Question: 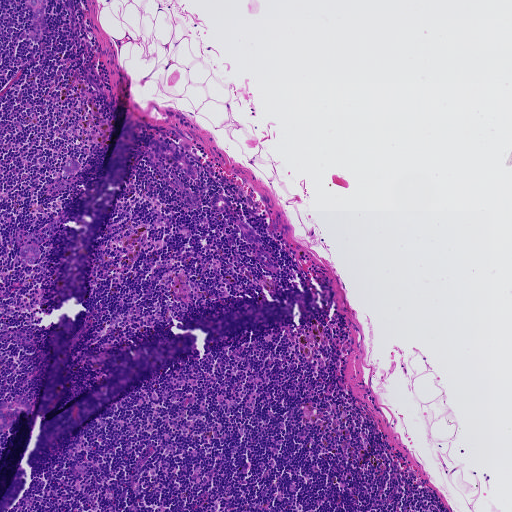
Which magnification is this H&E lymph node field most likely shown at?

Choices:
 (A) about 5×
 (B) about 20×
 (C) about 40×
 (D) about 10×
 (E) about 2.5×

Answer: (A) about 5×
This is a crop of a whole-slide image: an H&E-stained breast-cancer sentinel lymph node section at roughly 5× magnification (the crop spans about 0.93 mm).
Outlines of eight tumour regions, largest first (closed clockwise paths, crop pixels): region 1: (153, 138), (183, 150), (197, 164), (198, 175), (193, 177), (184, 173), (166, 160), (160, 160), (153, 168), (146, 154), (148, 150), (149, 140); region 2: (23, 395), (33, 406), (33, 411), (30, 415), (20, 417), (15, 426), (1, 432), (0, 403), (9, 402); region 3: (29, 0), (47, 1), (46, 10), (48, 25), (45, 30), (40, 31), (34, 24); region 4: (29, 241), (39, 247), (39, 256), (34, 264), (27, 265), (22, 264), (17, 255), (24, 242); region 5: (240, 220), (253, 227), (261, 240), (258, 244), (250, 244), (246, 241), (240, 232), (237, 222); region 6: (72, 159), (77, 160), (81, 163), (81, 167), (80, 172), (75, 175), (68, 178), (63, 178), (61, 173), (62, 168), (64, 164), (67, 160); region 7: (214, 194), (228, 197), (231, 202), (228, 211), (222, 211), (212, 207), (211, 202); region 8: (58, 0), (74, 0), (75, 7), (72, 10), (67, 9).
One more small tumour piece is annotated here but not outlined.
Tumour covers under 5% of the frame.
Question: 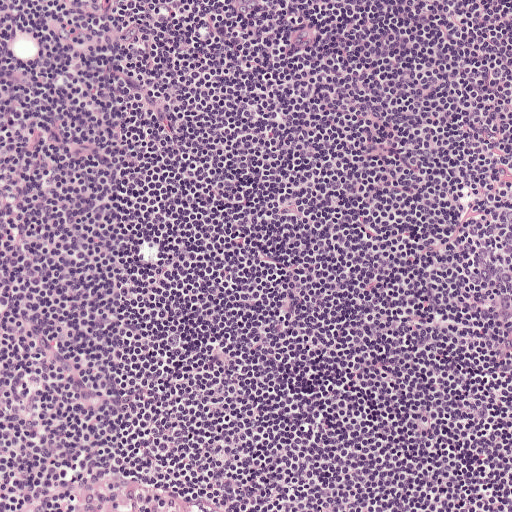
Which magnification is this H&E lymph node field most likely shown at?

Choices:
 (A) about 2.5×
 (B) about 20×
 (C) about 40×
 (D) about 10×
 (E) about 5×

Answer: (D) about 10×
Lymph node section stained with H&E, from a whole-slide image of a breast-cancer sentinel node. Magnification about 10×, about 0.5 mm across the frame.
Question: 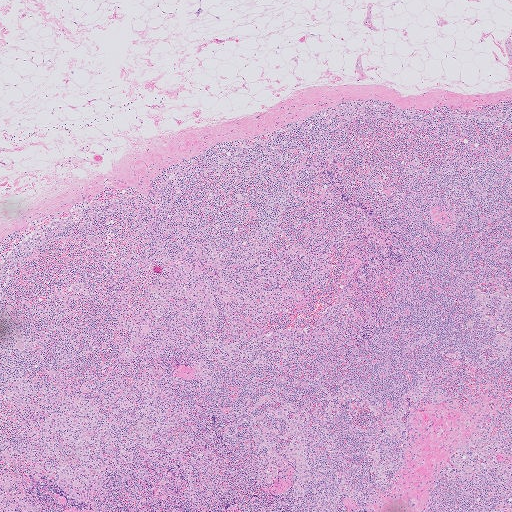
Which magnification is this H&E lymph node field most likely shown at?

Choices:
 (A) about 10×
 (B) about 2.5×
 (C) about 40×
 (D) about 20×
 (E) about 5×

Answer: (B) about 2.5×
Lymph node section stained with H&E, from a whole-slide image of a breast-cancer sentinel node. Magnification about 2.5×, about 2.0 mm across the frame.
Metastatic tumour outline, simplified to 6 points and listed clockwise in crop pixels (x, y): (97, 235), (101, 240), (97, 245), (89, 247), (84, 243), (88, 236).
Under 5% of the image area is annotated as tumour.
Question: 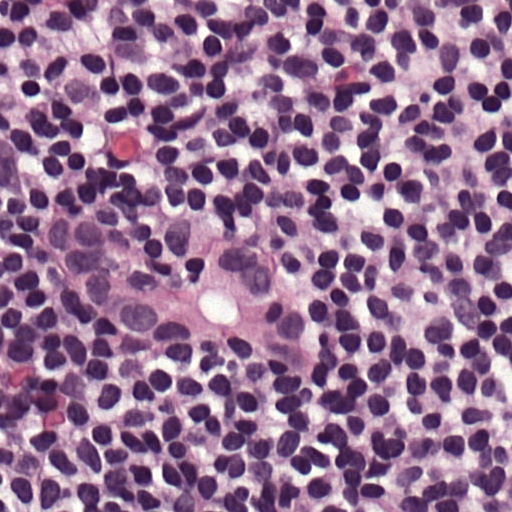
Which magnification is this H&E lymph node field most likely shown at?

Choices:
 (A) about 20×
 (B) about 10×
 (C) about 40×
 (D) about 5×
 (E) about 2.5×

Answer: (C) about 40×
Lymph node section stained with H&E, from a whole-slide image of a breast-cancer sentinel node. Magnification about 40×, about 0.12 mm across the frame.
Metastatic tumour outline, simplified to 13 points and listed clockwise in crop pixels (x, y): (61, 200), (165, 201), (244, 224), (323, 276), (339, 309), (341, 349), (329, 390), (291, 400), (218, 373), (180, 373), (144, 355), (33, 257), (31, 218).
The annotated tumour makes up about 15% of the crop.